Question: 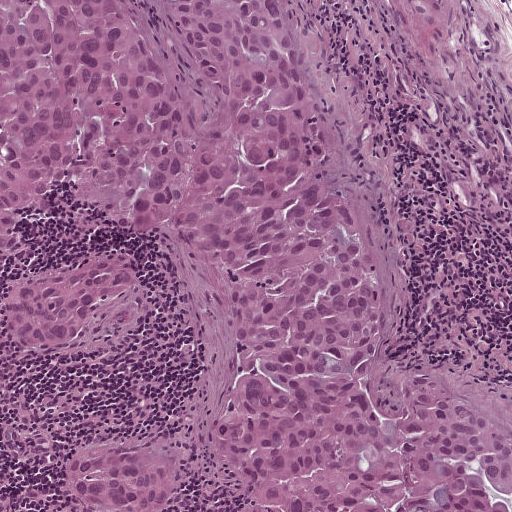
At roughly what magnification is this field shown?

Choices:
 (A) about 5×
 (B) about 2.5×
 (C) about 40×
 (D) about 10×
 (E) about 20×

Answer: (D) about 10×
This is a crop of a whole-slide image: an H&E-stained breast-cancer sentinel lymph node section at roughly 10× magnification (the crop spans about 0.5 mm).
Three metastatic tumour regions, each outlined as a closed clockwise path in crop pixels (x, y), largest first: region 1: (0, 0), (138, 0), (188, 106), (207, 116), (156, 0), (285, 0), (348, 108), (394, 222), (404, 262), (388, 344), (411, 378), (511, 414), (511, 511), (239, 511), (213, 430), (231, 309), (188, 239), (108, 228), (70, 179), (24, 224), (38, 254), (0, 268); region 2: (116, 248), (139, 259), (139, 284), (122, 303), (78, 330), (59, 348), (34, 355), (0, 324), (0, 305), (2, 295), (20, 278); region 3: (110, 438), (158, 443), (178, 458), (179, 484), (165, 505), (153, 511), (90, 511), (70, 500), (57, 477), (61, 452), (84, 442).
About 60% of this field is tumour.